A 0.23-mm field of an H&E-stained sentinel lymph node from a breast-cancer patient (whole-slide image), shown at about 20×.
Question: 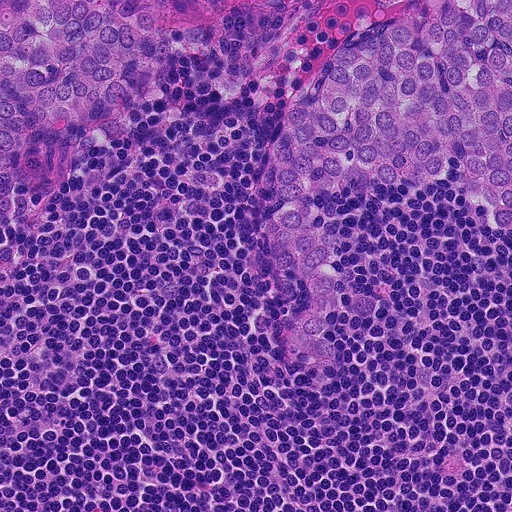
Roughly what share of this field is metastatic tumour?

Choices:
 (A) about 5% or less
 (B) about 25% to 45%
 (C) none: no tumour is outlined
 (D) about 50% or more
 (E) about 10% to 20%

Answer: (B) about 25% to 45%
About 30% of the field is tumour.
Outlines of two tumour regions, largest first (closed clockwise paths, crop pixels): region 1: (329, 0), (511, 0), (511, 233), (490, 204), (440, 180), (314, 192), (338, 294), (372, 296), (377, 312), (327, 324), (335, 360), (318, 367), (290, 350), (298, 282), (256, 246), (286, 206), (262, 169), (288, 100), (313, 74), (276, 68), (276, 50); region 2: (0, 0), (250, 0), (221, 22), (202, 55), (166, 58), (155, 73), (154, 91), (124, 112), (122, 130), (90, 148), (52, 186), (33, 188), (18, 222), (0, 228).